Image:
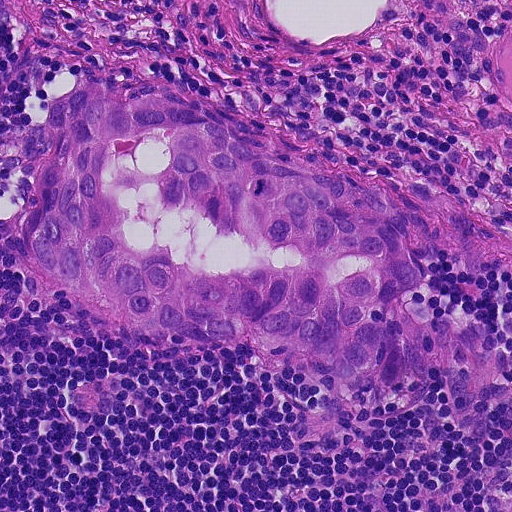
H&E-stained section of a sentinel lymph node (breast cancer), from a whole-slide image, viewed at about 20×: the field is about 0.23 mm across.
Question:
Does this lymph node field contain metastatic tumour?
Answer:
Yes.
Metastatic tumour outline, simplified to 21 points and listed clockwise in crop pixels (x, y): (80, 87), (176, 87), (511, 235), (511, 267), (482, 276), (452, 254), (417, 266), (414, 302), (480, 338), (485, 409), (448, 406), (438, 370), (418, 382), (407, 372), (386, 390), (336, 386), (270, 350), (124, 327), (58, 290), (20, 228), (40, 122).
About 35% of this field is tumour.

Image:
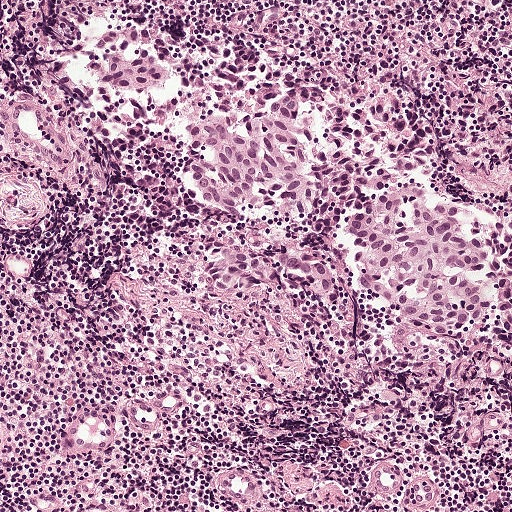
Lymph node section stained with H&E, from a whole-slide image of a breast-cancer sentinel node. Magnification about 10×, about 0.5 mm across the frame.
Question:
Does this lymph node field contain metastatic tumour?
Answer:
Yes.
Outlines of two tumour regions, largest first (closed clockwise paths, crop pixels): region 1: (108, 25), (182, 30), (215, 53), (348, 80), (409, 113), (430, 140), (420, 174), (511, 228), (511, 329), (497, 294), (464, 332), (409, 324), (366, 284), (354, 229), (330, 240), (274, 209), (238, 220), (197, 197), (185, 138), (116, 118), (88, 79), (82, 58); region 2: (228, 240), (242, 240), (263, 251), (317, 254), (335, 266), (336, 276), (332, 293), (325, 299), (320, 299), (285, 281), (250, 283), (240, 288), (214, 286), (208, 278), (207, 266), (213, 258), (224, 253).
Tumour covers about 25% of the frame.

Image:
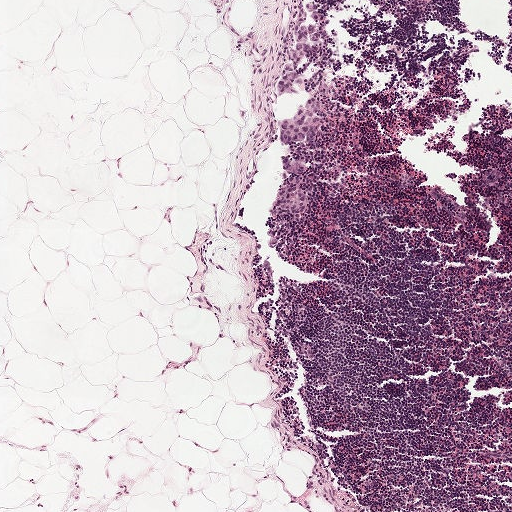
A 1-mm field of an H&E-stained sentinel lymph node from a breast-cancer patient (whole-slide image), shown at about 5×.
Question:
Does this lymph node field contain metastatic tumour?
Answer:
Yes.
Five metastatic tumour regions, each outlined as a closed clockwise path in crop pixels (x, y), largest first: region 1: (299, 2), (306, 13), (307, 22), (317, 31), (317, 40), (314, 42), (317, 50), (311, 55), (301, 58), (293, 82), (297, 88), (295, 93), (289, 95), (281, 95), (274, 92), (274, 82), (284, 54), (294, 41), (293, 28); region 2: (282, 154), (300, 159), (306, 170), (300, 182), (301, 187), (308, 192), (308, 205), (304, 211), (294, 215), (274, 216), (267, 210), (269, 201), (283, 183), (278, 170), (280, 156); region 3: (314, 98), (320, 102), (319, 141), (313, 143), (309, 147), (306, 147), (303, 142), (290, 146), (276, 143), (281, 122), (292, 115), (303, 101); region 4: (308, 1), (317, 6), (318, 11), (323, 15), (323, 23), (314, 23), (308, 18), (305, 6), (306, 2); region 5: (266, 229), (270, 229), (278, 232), (278, 245), (276, 247), (270, 247), (268, 247), (266, 245), (267, 238), (264, 234), (264, 230).
Under 5% of the image area is annotated as tumour.

Image:
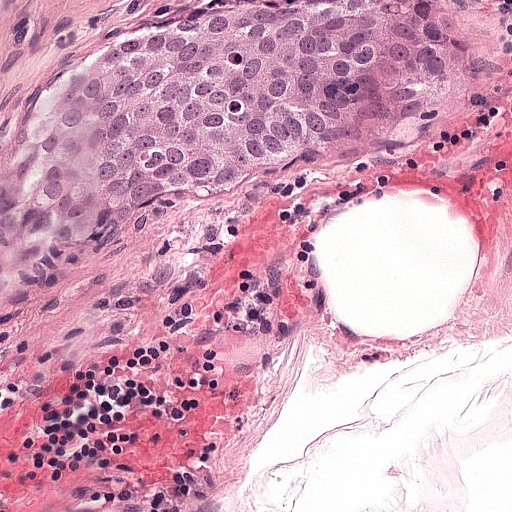
H&E-stained section of a sentinel lymph node (breast cancer), from a whole-slide image, viewed at about 20×: the field is about 0.25 mm across.
Question:
Does this lymph node field contain metastatic tumour?
Answer:
Yes.
One metastatic tumour region; its boundary, reduced to 13 corners and listed clockwise: (450, 0), (461, 10), (456, 41), (415, 114), (284, 172), (180, 196), (95, 238), (62, 267), (0, 271), (0, 194), (100, 54), (180, 32), (234, 2).
Tumour covers about 25% of the frame.